Image:
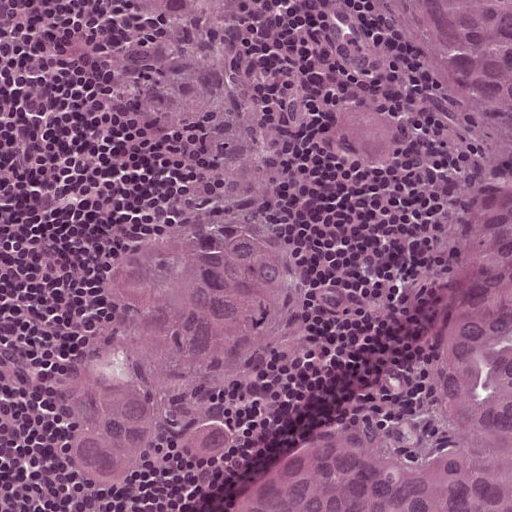
H&E-stained section of a sentinel lymph node (breast cancer), from a whole-slide image, viewed at about 20×: the field is about 0.25 mm across.
Question:
Where is the metastatic tumour in this field?
Answer:
Three metastatic tumour regions, each outlined as a closed clockwise path in crop pixels (x, y), largest first: region 1: (93, 0), (236, 0), (268, 216), (290, 238), (299, 286), (280, 331), (204, 392), (237, 443), (207, 463), (166, 445), (99, 496), (66, 461), (68, 413), (132, 337), (108, 295), (123, 250), (184, 174), (108, 114), (136, 20); region 2: (386, 0), (511, 0), (511, 511), (228, 511), (209, 479), (276, 432), (358, 424), (422, 456), (440, 434), (430, 404), (430, 320), (459, 242), (465, 158); region 3: (360, 94), (403, 146), (376, 185), (331, 168), (319, 120).
About 45% of this field is tumour.